Image:
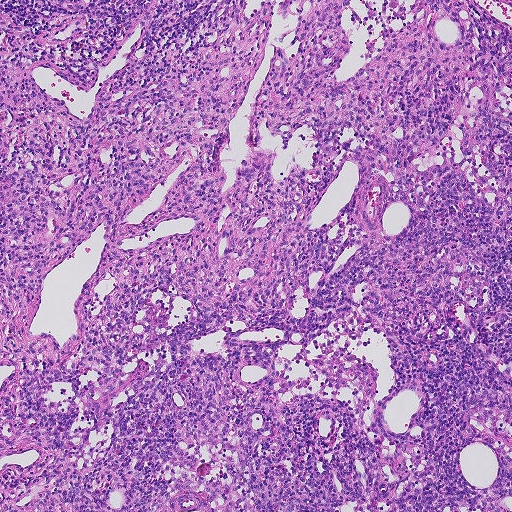
This is a crop of a whole-slide image: an H&E-stained breast-cancer sentinel lymph node section at roughly 5× magnification (the crop spans about 0.93 mm).
Question:
Does this lymph node field contain metastatic tumour?
Answer:
No. No metastatic tumour is outlined in this field.